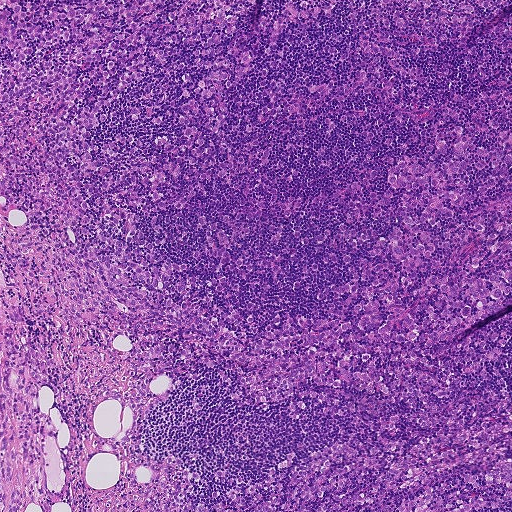
Lymph node section stained with H&E, from a whole-slide image of a breast-cancer sentinel node. Magnification about 5×, about 0.93 mm across the frame.